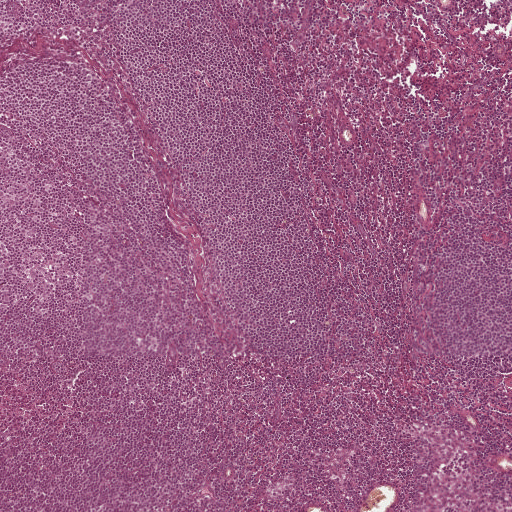
Lymph node section stained with H&E, from a whole-slide image of a breast-cancer sentinel node. Magnification about 5×, about 1 mm across the frame.